Lymph node section stained with H&E, from a whole-slide image of a breast-cancer sentinel node. Magnification about 40×, about 0.12 mm across the frame.
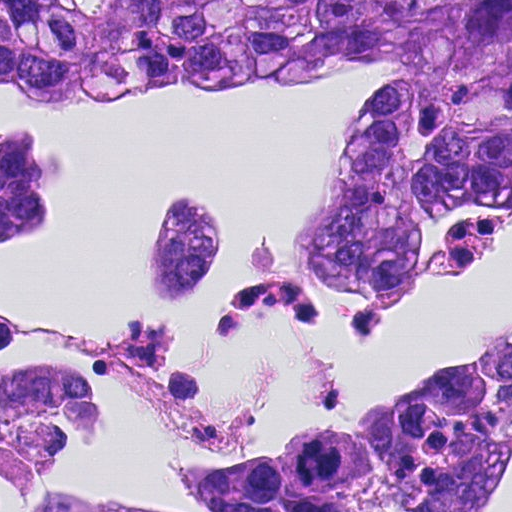
Boundaries of five metastatic tumour regions, simplified and listed clockwise, largest first: region 1: (0, 0), (511, 0), (511, 247), (424, 314), (347, 306), (289, 259), (347, 120), (394, 64), (296, 91), (72, 111), (3, 84); region 2: (511, 324), (511, 511), (210, 511), (167, 461), (223, 463), (278, 443); region 3: (0, 357), (86, 370), (105, 415), (88, 437), (72, 430), (50, 477), (171, 511), (0, 511); region 4: (39, 140), (65, 210), (10, 256), (0, 256), (0, 143); region 5: (0, 311), (22, 324), (0, 353).
About 55% of the image area is annotated as tumour.